This is a crop of a whole-slide image: an H&E-stained breast-cancer sentinel lymph node section at roughly 20× magnification (the crop spans about 0.23 mm).
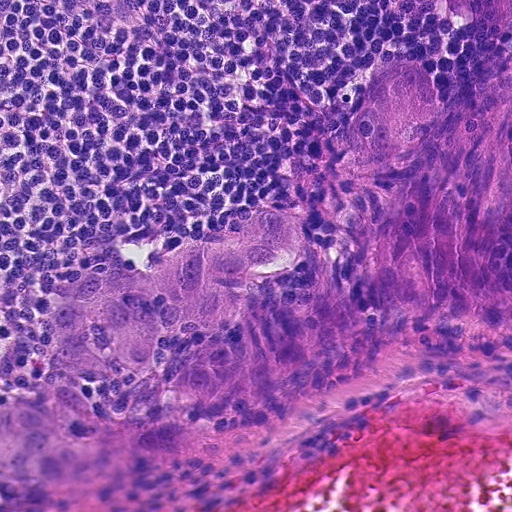
Boundaries of two metastatic tumour regions, simplified and listed clockwise, largest first: region 1: (511, 19), (511, 319), (402, 316), (330, 281), (362, 324), (267, 393), (188, 416), (290, 410), (246, 452), (134, 460), (146, 485), (118, 488), (0, 478), (0, 412), (54, 379), (43, 332), (67, 283), (148, 276), (260, 206), (310, 222), (384, 184), (338, 163), (394, 54), (450, 106); region 2: (431, 0), (511, 0), (511, 10), (488, 19), (462, 15), (435, 4).
About 40% of the image area is annotated as tumour.